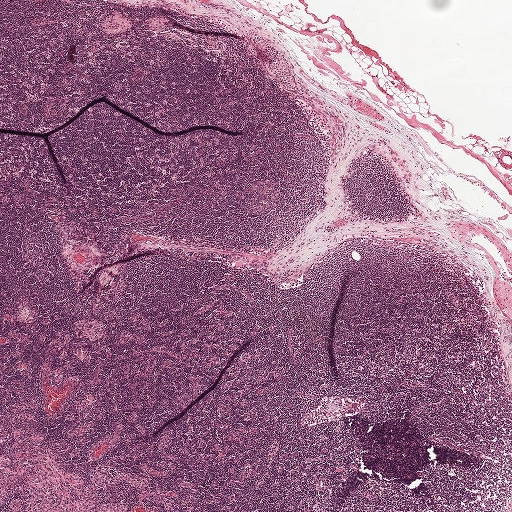
H&E-stained section of a sentinel lymph node (breast cancer), from a whole-slide image, viewed at about 2.5×: the field is about 2.0 mm across.
Tumour region outline (a closed clockwise path, crop pixels): (252, 31), (257, 33), (289, 61), (297, 80), (298, 92), (297, 95), (285, 92), (276, 78), (270, 74), (264, 53), (255, 44), (249, 32).
The annotated tumour makes up under 5% of the crop.